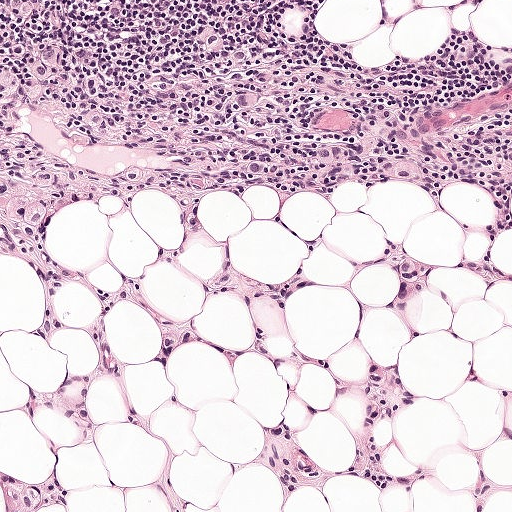
This is a crop of a whole-slide image: an H&E-stained breast-cancer sentinel lymph node section at roughly 10× magnification (the crop spans about 0.5 mm).
Boundaries of four metastatic tumour regions, simplified and listed clockwise, largest first: region 1: (236, 23), (393, 66), (434, 118), (511, 103), (511, 280), (457, 264), (488, 202), (465, 173), (438, 199), (216, 193), (196, 230), (161, 187), (56, 211), (59, 268), (234, 340), (232, 298), (195, 283), (228, 246), (340, 273), (403, 232), (434, 266), (400, 347), (397, 265), (275, 294), (285, 322), (232, 365), (198, 341), (134, 360), (140, 422), (66, 428), (50, 386), (91, 365), (87, 334), (36, 337), (38, 265), (2, 248), (1, 45); region 2: (398, 351), (396, 373), (411, 394), (376, 416), (374, 444), (382, 458), (395, 466), (430, 464), (424, 481), (407, 493), (376, 495), (361, 474), (350, 472), (320, 488), (306, 488), (300, 484), (294, 496), (280, 496), (266, 470), (251, 455), (252, 444), (262, 427), (276, 417), (291, 419), (307, 455), (348, 462), (346, 429), (357, 421), (359, 406), (354, 396), (317, 379), (313, 353), (358, 373), (365, 359), (388, 358); region 3: (0, 463), (12, 472), (29, 475), (40, 475), (60, 468), (64, 469), (65, 477), (65, 491), (64, 496), (54, 504), (41, 506), (37, 511), (0, 511); region 4: (179, 496), (180, 496), (185, 501), (186, 503), (187, 504), (187, 506), (189, 511), (172, 511), (175, 506), (175, 504), (176, 503), (178, 500).
Tumour covers about 45% of the frame.